Question: 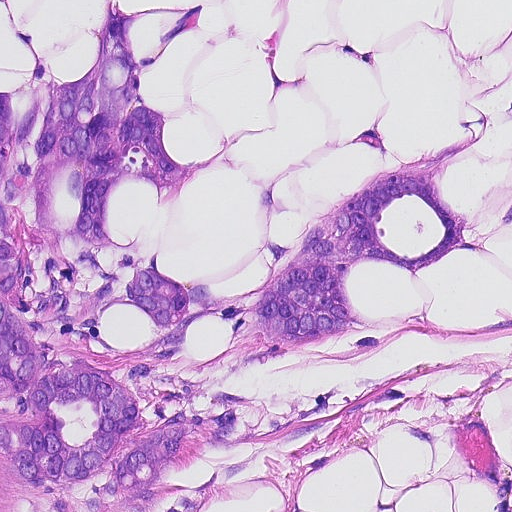
H&E-stained section of a sentinel lymph node (breast cancer), from a whole-slide image, viewed at about 20×: the field is about 0.23 mm across.
What fraction of the image area is metastatic tumour?

Choices:
 (A) about 50% or more
 (B) about 5% or less
 (C) none: no tumour is outlined
 (D) about 10% to 20%
 (E) about 25% to 45%

Answer: (E) about 25% to 45%
About 35% of the field is tumour.
The outlined metastatic tumour's edge, as a closed clockwise path of 24 points: (106, 0), (132, 17), (164, 146), (206, 164), (159, 206), (120, 184), (108, 228), (140, 264), (243, 299), (418, 160), (465, 222), (418, 272), (346, 280), (380, 328), (280, 358), (199, 320), (144, 378), (247, 401), (162, 480), (212, 494), (0, 511), (0, 93), (20, 117), (86, 76).